Question: 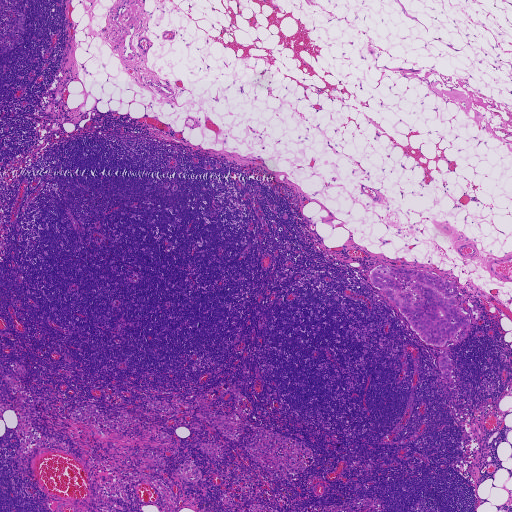
H&E-stained section of a sentinel lymph node (breast cancer), from a whole-slide image, viewed at about 2.5×: the field is about 1.9 mm across.
Roughly what share of this field is metastatic tumour?

Choices:
 (A) about 10% to 20%
 (B) about 25% to 45%
 (C) about 50% or more
 (D) about 5% or less
 (E) none: no tumour is outlined

Answer: (D) about 5% or less
Outlines of two tumour regions, largest first (closed clockwise paths, crop pixels): region 1: (382, 264), (427, 272), (454, 282), (459, 291), (453, 306), (460, 306), (469, 318), (465, 338), (458, 342), (458, 334), (447, 340), (443, 346), (430, 346), (421, 340), (370, 279), (371, 270); region 2: (442, 353), (446, 353), (451, 360), (453, 366), (449, 375), (454, 382), (450, 383), (444, 381), (438, 362).
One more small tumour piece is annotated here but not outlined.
Under 5% of the field is tumour.